This is a crop of a whole-slide image: an H&E-stained breast-cancer sentinel lymph node section at roughly 5× magnification (the crop spans about 0.93 mm).
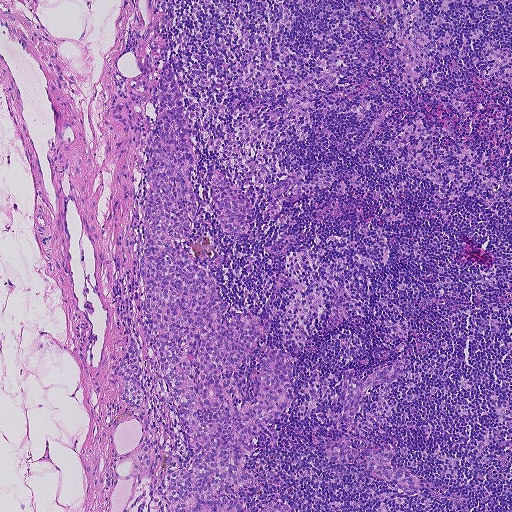
Question: Show where the tumour is in this image.
Answer: Boundaries of two metastatic tumour regions, simplified and listed clockwise, largest first: region 1: (169, 61), (195, 193), (210, 202), (216, 168), (256, 214), (233, 238), (201, 203), (193, 230), (193, 239), (218, 246), (219, 265), (207, 271), (218, 302), (231, 305), (227, 313), (272, 324), (236, 370), (236, 389), (248, 405), (256, 400), (267, 344), (295, 364), (280, 418), (250, 440), (256, 484), (238, 496), (247, 511), (168, 511), (164, 483), (190, 446), (158, 358), (136, 351), (146, 397), (134, 409), (107, 376), (130, 332), (142, 346), (144, 148); region 2: (282, 500), (290, 506), (294, 511), (257, 511), (262, 507), (270, 501).
About 15% of the image area is annotated as tumour.